Image:
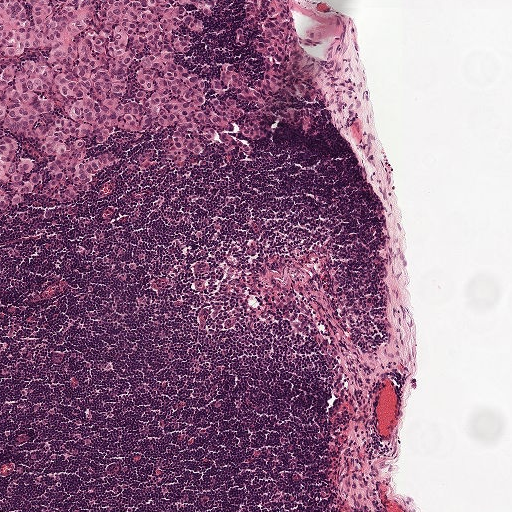
Lymph node section stained with H&E, from a whole-slide image of a breast-cancer sentinel node. Magnification about 5×, about 1 mm across the frame.
Question:
Is there metastatic carcinoma in this field?
Answer:
Yes.
Metastatic tumour outline, simplified to 9 points and listed clockwise in crop pixels (x, y): (0, 0), (292, 0), (308, 52), (309, 104), (298, 125), (238, 162), (132, 177), (78, 218), (1, 238).
About 20% of the image area is annotated as tumour.